Image:
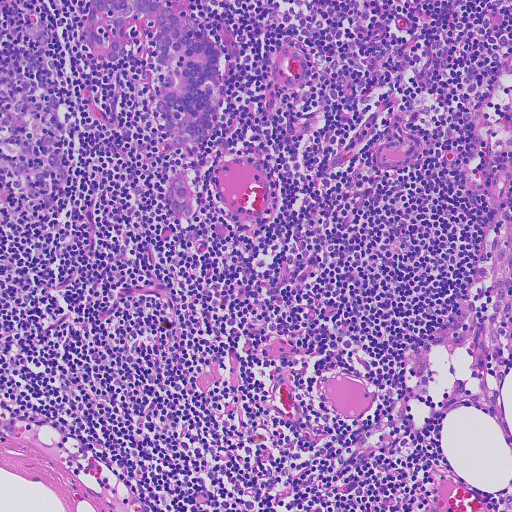
This is a crop of a whole-slide image: an H&E-stained breast-cancer sentinel lymph node section at roughly 10× magnification (the crop spans about 0.46 mm).
Question:
Describe where the metastatic carcinoma lies in this crop.
Answer:
Outlines of two tumour regions, largest first (closed clockwise paths, crop pixels): region 1: (93, 0), (155, 0), (201, 26), (221, 49), (222, 95), (209, 138), (178, 146), (165, 126), (164, 116), (155, 110), (160, 84), (167, 71), (154, 58), (158, 52), (154, 18), (138, 13), (130, 18), (126, 36), (130, 51), (110, 63), (90, 52), (82, 39); region 2: (176, 176), (181, 176), (195, 193), (194, 204), (195, 211), (190, 218), (182, 217), (164, 204), (163, 191).
About 5% of this field is tumour.